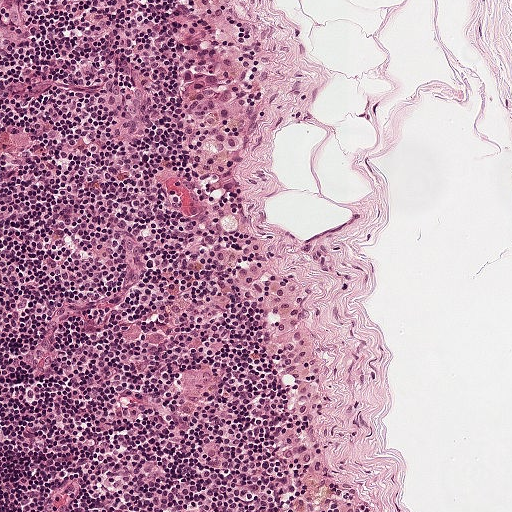
This is a crop of a whole-slide image: an H&E-stained breast-cancer sentinel lymph node section at roughly 10× magnification (the crop spans about 0.5 mm).
Tumour region outline (a closed clockwise path, crop pixels): (211, 63), (230, 70), (251, 106), (250, 131), (241, 151), (236, 154), (213, 153), (198, 147), (182, 128), (190, 108), (183, 85), (185, 64).
Under 5% of this field is tumour.